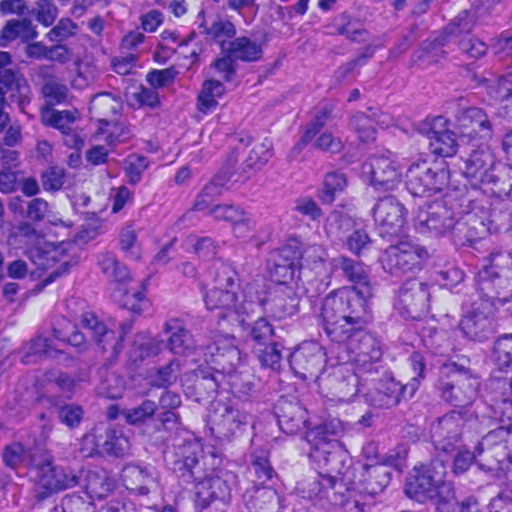
This is a crop of a whole-slide image: an H&E-stained breast-cancer sentinel lymph node section at roughly 40× magnification (the crop spans about 0.12 mm).
Two metastatic tumour regions, each outlined as a closed clockwise path in crop pixels (x, y), largest first: region 1: (511, 52), (511, 511), (35, 511), (56, 475), (134, 408), (304, 220), (410, 146); region 2: (116, 71), (149, 92), (143, 178), (101, 224), (59, 220), (65, 90).
About 50% of this field is tumour.